Image:
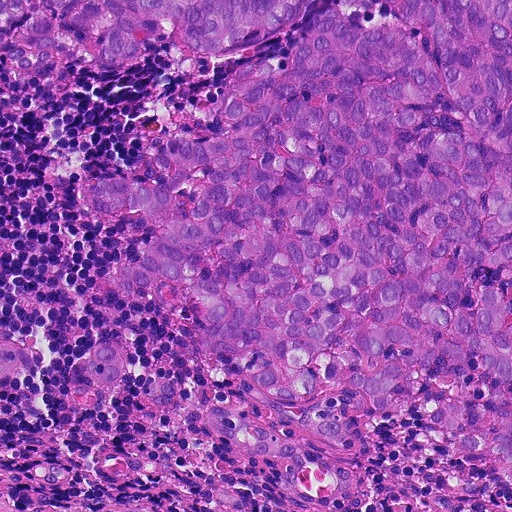
A 0.23-mm field of an H&E-stained sentinel lymph node from a breast-cancer patient (whole-slide image), shown at about 20×.
Question:
Where is the metastatic tumour in this field?
Answer:
Outlines of three tumour regions, largest first (closed clockwise paths, crop pixels): region 1: (0, 0), (511, 0), (511, 481), (421, 403), (388, 417), (346, 388), (328, 409), (352, 436), (322, 443), (208, 316), (115, 292), (163, 230), (90, 184), (162, 132), (212, 134), (236, 67), (278, 70), (306, 16), (35, 77), (0, 57); region 2: (202, 404), (220, 405), (301, 449), (298, 485), (280, 482), (284, 464), (248, 455), (233, 444), (216, 436), (205, 422); region 3: (12, 342), (28, 352), (36, 368), (0, 383), (0, 343).
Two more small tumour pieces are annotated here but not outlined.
Tumour covers about 60% of the frame.